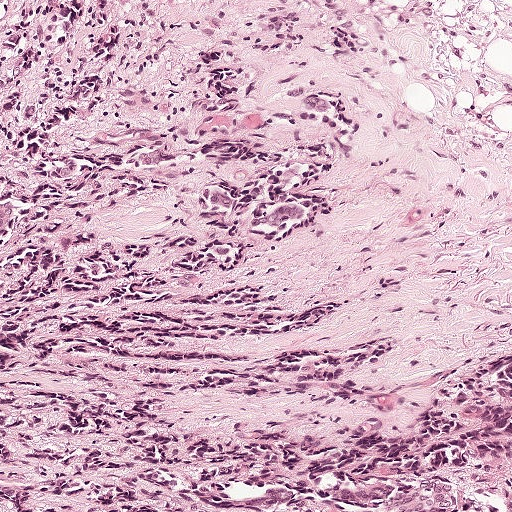
This is a crop of a whole-slide image: an H&E-stained breast-cancer sentinel lymph node section at roughly 10× magnification (the crop spans about 0.5 mm).
This field holds annotated metastatic tumour.
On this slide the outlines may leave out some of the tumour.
The outlined metastatic tumour's edge, as a closed clockwise path of 8 points: (0, 0), (366, 0), (382, 159), (409, 249), (464, 285), (511, 293), (511, 511), (0, 511).
The annotated tumour makes up about 85% of the crop.